This is a crop of a whole-slide image: an H&E-stained breast-cancer sentinel lymph node section at roughly 5× magnification (the crop spans about 0.93 mm).
Image:
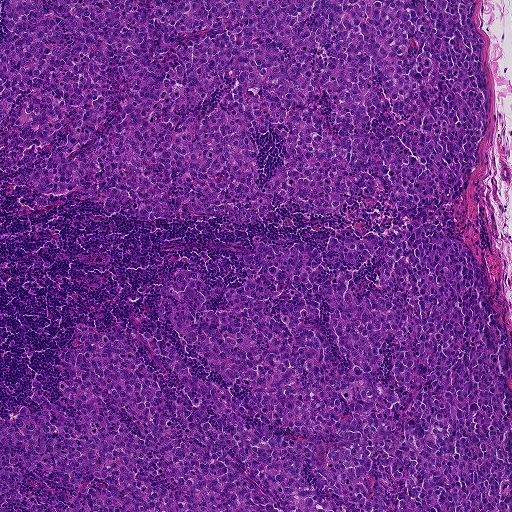
Question:
Trace the edge of each tumour region in this crop, as (x, y) pixel points.
Answer:
Metastatic tumour outline, simplified to 36 points and listed clockwise in crop pixels (x, y): (4, 0), (479, 2), (490, 119), (448, 204), (511, 333), (511, 511), (0, 507), (0, 417), (44, 408), (33, 380), (70, 416), (81, 323), (133, 333), (179, 403), (142, 332), (243, 401), (157, 313), (185, 270), (232, 308), (212, 287), (257, 234), (321, 255), (302, 322), (346, 372), (321, 283), (391, 296), (384, 256), (336, 269), (330, 237), (406, 228), (378, 184), (243, 222), (40, 192), (64, 123), (24, 163), (0, 45).
Tumour covers about 80% of the frame.